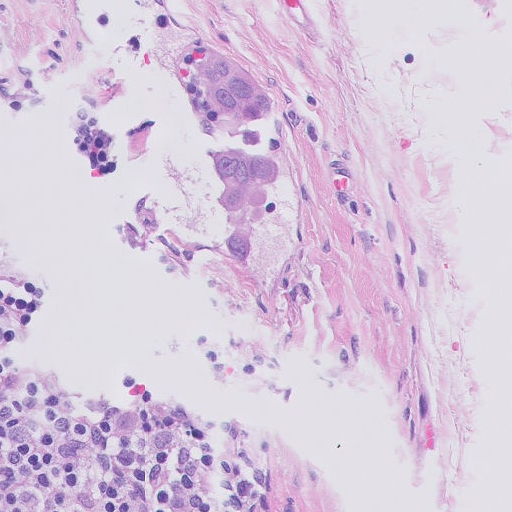
This is a crop of a whole-slide image: an H&E-stained breast-cancer sentinel lymph node section at roughly 20× magnification (the crop spans about 0.26 mm).
Boundaries of two metastatic tumour regions, simplified and listed clockwise, largest first: region 1: (230, 150), (258, 155), (270, 154), (280, 161), (279, 176), (268, 186), (263, 213), (254, 223), (254, 250), (249, 263), (236, 258), (228, 245), (224, 217), (218, 206), (218, 177), (210, 164), (216, 152); region 2: (205, 46), (218, 50), (246, 70), (255, 82), (274, 109), (260, 126), (260, 143), (247, 147), (237, 126), (223, 125), (194, 78), (188, 64), (190, 50).
The annotated tumour makes up about 5% of the crop.